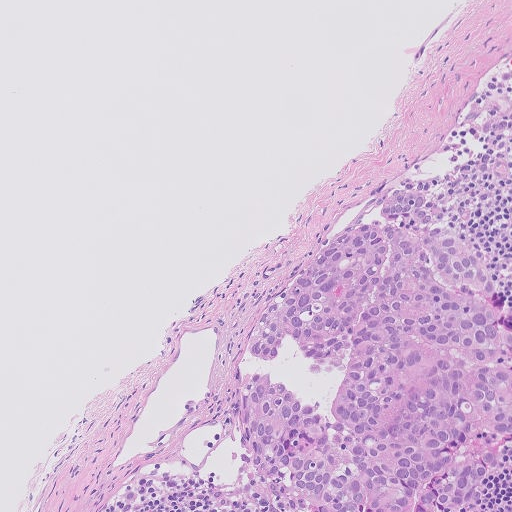
This is a crop of a whole-slide image: an H&E-stained breast-cancer sentinel lymph node section at roughly 10× magnification (the crop spans about 0.51 mm).
Tumour region outline (a closed clockwise path, crop pixels): (407, 192), (430, 192), (437, 214), (488, 260), (511, 318), (511, 440), (453, 511), (277, 511), (260, 494), (236, 428), (245, 358), (264, 315), (363, 208).
About 25% of the image area is annotated as tumour.